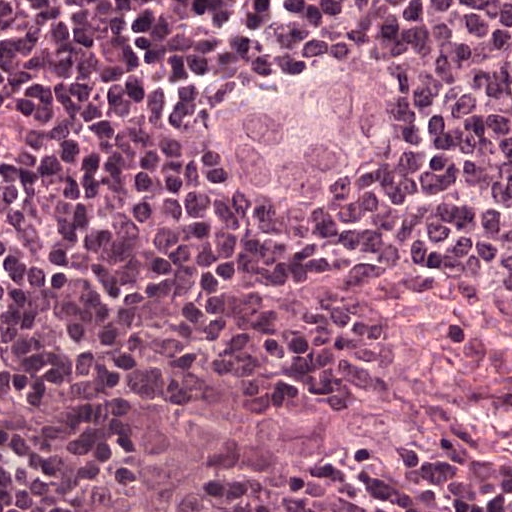
H&E-stained section of a sentinel lymph node (breast cancer), from a whole-slide image, viewed at about 40×: the field is about 0.12 mm across.
Question: Where is the metastatic tumour in this field? Give each region's outline as (x, y) pixel points.
Answer: Boundaries of two metastatic tumour regions, simplified and listed clockwise, largest first: region 1: (325, 49), (362, 67), (390, 94), (395, 147), (390, 157), (370, 177), (331, 173), (309, 207), (223, 171), (201, 124), (205, 98), (217, 82); region 2: (0, 274), (7, 286), (7, 292), (10, 296), (10, 318), (9, 323), (0, 326).
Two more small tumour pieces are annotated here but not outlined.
About 10% of this field is tumour.